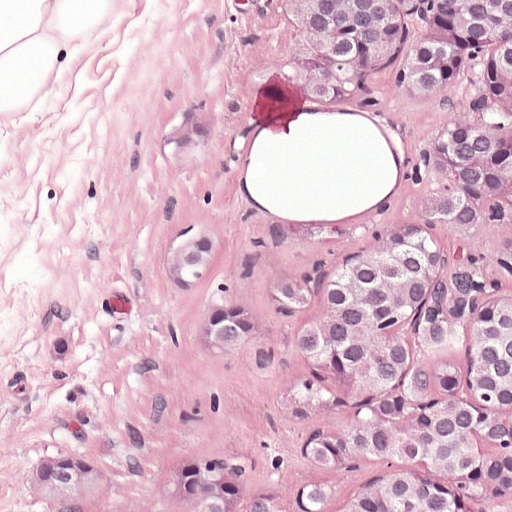
This is a crop of a whole-slide image: an H&E-stained breast-cancer sentinel lymph node section at roughly 20× magnification (the crop spans about 0.25 mm).
Outlines of two tumour regions, largest first (closed clockwise paths, crop pixels): region 1: (296, 0), (511, 0), (511, 511), (146, 511), (207, 444), (282, 457), (272, 388), (179, 349), (208, 310), (355, 242), (420, 183), (412, 128), (319, 108), (280, 69); region 2: (209, 96), (230, 122), (212, 160), (164, 171), (157, 132), (186, 99).
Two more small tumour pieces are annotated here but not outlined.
The annotated tumour makes up about 45% of the crop.